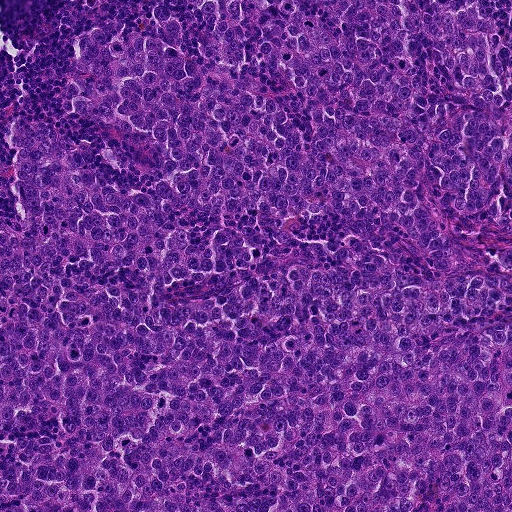
Lymph node section stained with H&E, from a whole-slide image of a breast-cancer sentinel node. Magnification about 10×, about 0.46 mm across the frame.
Metastatic tumour outline, simplified to 19 points and listed clockwise in crop pixels (x, y): (180, 0), (481, 0), (508, 22), (511, 8), (511, 511), (0, 511), (0, 218), (30, 224), (16, 178), (22, 127), (53, 124), (116, 184), (172, 179), (149, 138), (60, 96), (82, 31), (112, 17), (206, 56), (218, 30).
About 90% of the image area is annotated as tumour.